Question: 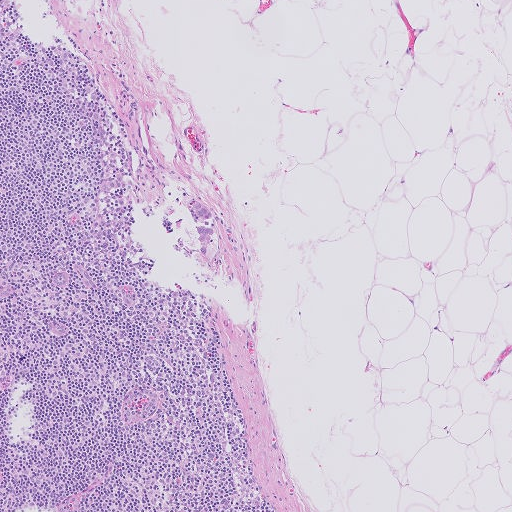
H&E-stained section of a sentinel lymph node (breast cancer), from a whole-slide image, viewed at about 5×: the field is about 1.0 mm across.
Estimate the proportion of this field that is metastatic tumour.

Choices:
 (A) none: no tumour is outlined
 (B) about 10% to 20%
 (C) about 25% to 45%
 (D) about 50% or more
 (E) about 5% or less

Answer: (E) about 5% or less
Under 5% of the field is tumour.
Boundaries of two metastatic tumour regions, simplified and listed clockwise, largest first: region 1: (197, 227), (211, 227), (213, 229), (213, 233), (210, 235), (209, 242), (207, 244), (206, 254), (202, 253), (200, 250), (198, 240), (198, 233), (196, 230); region 2: (191, 201), (198, 201), (207, 209), (212, 216), (208, 220), (209, 224), (205, 225), (203, 220), (199, 220), (192, 208).